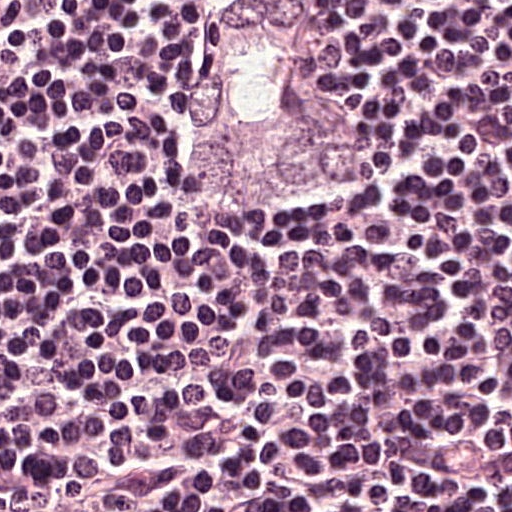
Lymph node section stained with H&E, from a whole-slide image of a breast-cancer sentinel node. Magnification about 40×, about 0.12 mm across the frame.
One metastatic tumour region; its boundary, reduced to 9 corners and listed clockwise: (332, 0), (345, 96), (373, 157), (366, 183), (321, 204), (248, 208), (171, 178), (179, 86), (211, 1).
The annotated tumour makes up about 15% of the crop.